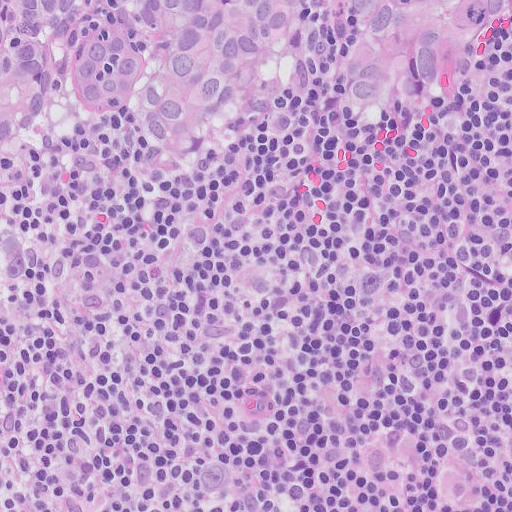
H&E-stained section of a sentinel lymph node (breast cancer), from a whole-slide image, viewed at about 20×: the field is about 0.26 mm across.
The outlined metastatic tumour's edge, as a closed clockwise path of 16 points: (0, 0), (511, 0), (464, 85), (436, 114), (357, 128), (329, 99), (287, 100), (220, 146), (180, 158), (144, 141), (158, 61), (140, 26), (106, 4), (75, 30), (51, 107), (5, 159).
The annotated tumour makes up about 20% of the crop.